Image:
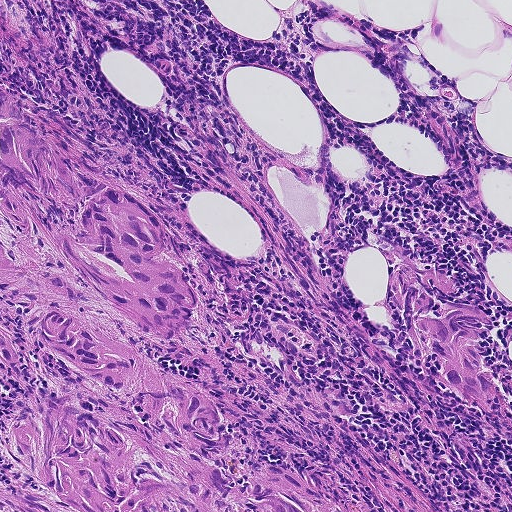
A 0.46-mm field of an H&E-stained sentinel lymph node from a breast-cancer patient (whole-slide image), shown at about 10×.
Question:
Where is the metastatic tumour in this field?
Answer:
Outlines of two tumour regions, largest first (closed clockwise paths, crop pixels): region 1: (0, 83), (68, 157), (161, 217), (165, 252), (200, 303), (189, 338), (171, 343), (90, 308), (104, 325), (204, 392), (231, 460), (300, 470), (344, 508), (0, 511); region 2: (364, 230), (380, 232), (413, 257), (451, 276), (459, 295), (438, 294), (490, 308), (493, 330), (473, 339), (511, 412), (501, 429), (483, 419), (423, 360), (390, 314), (383, 271).
About 30% of the image area is annotated as tumour.